Question: 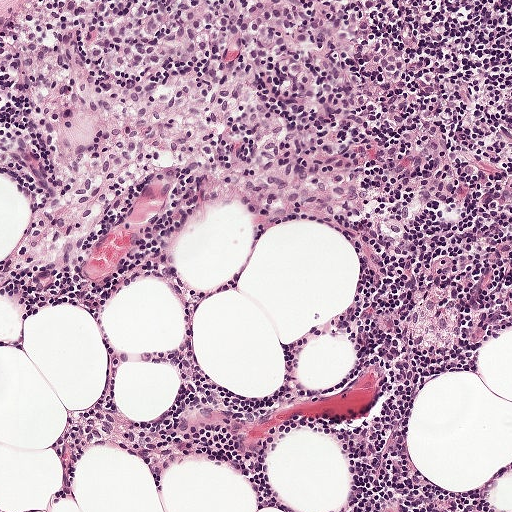
Lymph node section stained with H&E, from a whole-slide image of a breast-cancer sentinel node. Magnification about 10×, about 0.5 mm across the frame.
Roughly what share of this field is metastatic tumour?

Choices:
 (A) none: no tumour is outlined
 (B) about 50% or more
 (C) about 5% or less
 (D) about 10% to 20%
 (E) about 25% to 45%

Answer: (D) about 10% to 20%
About 15% of the field is tumour.
Tumour region outline (a closed clockwise path, crop pixels): (101, 0), (453, 0), (426, 30), (417, 63), (424, 101), (414, 131), (398, 145), (346, 140), (240, 74), (95, 77), (66, 68), (42, 48), (37, 20).